This is a crop of a whole-slide image: an H&E-stained breast-cancer sentinel lymph node section at roughly 2.5× magnification (the crop spans about 1.9 mm).
Question: 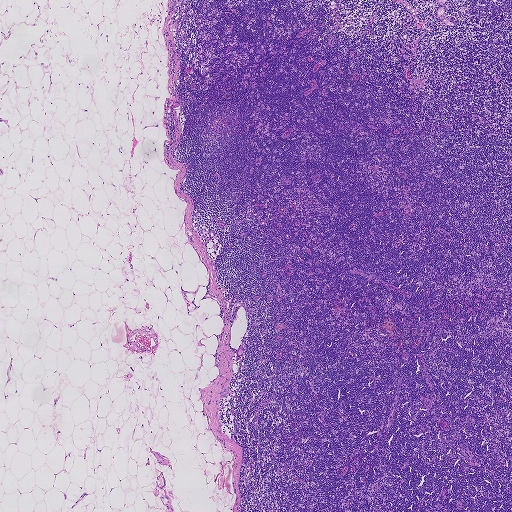
Roughly what share of this field is metastatic tumour?

Choices:
 (A) about 5% or less
 (B) about 10% to 20%
 (C) about 50% or more
 (D) about 25% to 45%
 (E) none: no tumour is outlined

Answer: (E) none: no tumour is outlined
No metastatic tumour is outlined in this field.